Lymph node section stained with H&E, from a whole-slide image of a breast-cancer sentinel node. Magnification about 10×, about 0.5 mm across the frame.
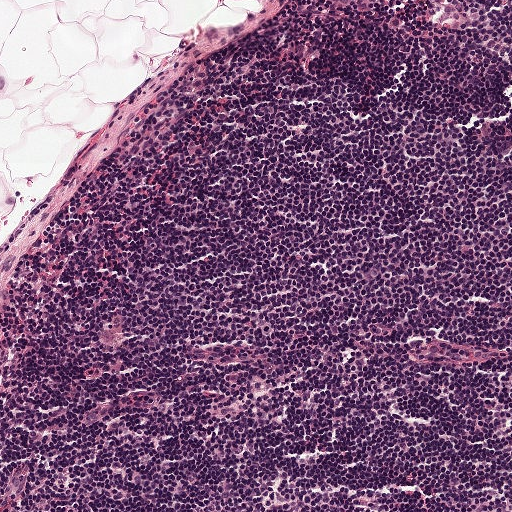
Question: Does this lymph node field contain metastatic tumour?
Answer: No: no metastatic tumour is outlined anywhere in this field.